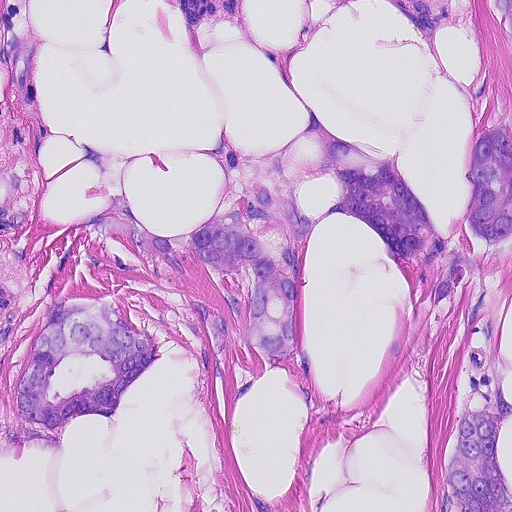
This is a crop of a whole-slide image: an H&E-stained breast-cancer sentinel lymph node section at roughly 20× magnification (the crop spans about 0.23 mm).
Boundaries of three metastatic tumour regions, simplified and listed clockwise, largest first: region 1: (133, 0), (511, 0), (493, 352), (511, 511), (419, 511), (458, 436), (468, 304), (425, 311), (376, 232), (336, 216), (306, 246), (309, 368), (265, 370), (243, 290), (154, 276), (93, 241), (116, 212), (206, 216), (224, 120), (256, 150), (296, 135), (290, 90), (253, 59); region 2: (83, 288), (142, 319), (159, 346), (146, 376), (110, 417), (82, 420), (60, 446), (35, 446), (0, 460), (0, 394), (8, 391), (56, 304); region 3: (0, 177), (24, 240), (30, 271), (31, 302), (20, 334), (4, 362), (0, 379).
Tumour covers about 45% of the frame.